Question: 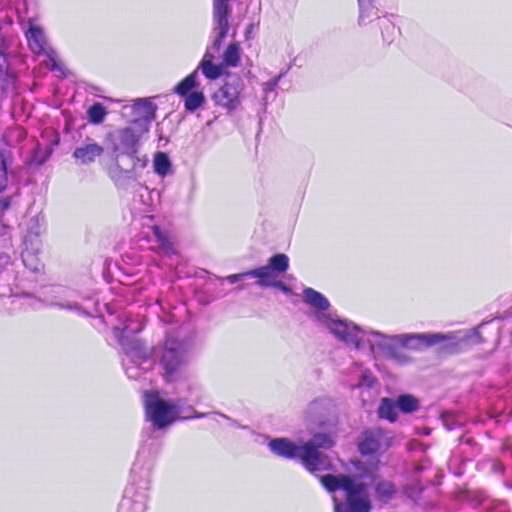
At roughly what magnification is this field shown?

Choices:
 (A) about 2.5×
 (B) about 10×
 (C) about 20×
 (D) about 5×
 (E) about 40×

Answer: (E) about 40×
This is a crop of a whole-slide image: an H&E-stained breast-cancer sentinel lymph node section at roughly 40× magnification (the crop spans about 0.12 mm).
The outlined metastatic tumour's edge, as a closed clockwise path of 22 points: (229, 47), (259, 213), (289, 282), (348, 331), (425, 341), (511, 308), (508, 331), (391, 429), (418, 511), (341, 511), (342, 499), (282, 448), (227, 422), (152, 433), (127, 369), (82, 307), (5, 294), (1, 213), (54, 156), (84, 86), (122, 115), (197, 117).
Tumour covers about 35% of the frame.